Lymph node section stained with H&E, from a whole-slide image of a breast-cancer sentinel node. Magnification about 10×, about 0.5 mm across the frame.
Question: 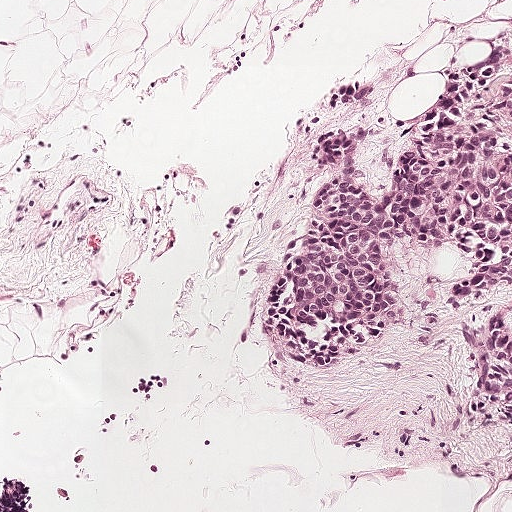
What fraction of the image area is metastatic tumour?

Choices:
 (A) about 5% or less
 (B) about 50% or more
 (C) about 25% to 45%
 (D) about 10% to 20%
 (E) none: no tumour is outlined

Answer: (D) about 10% to 20%
About 20% of the field is tumour.
Two metastatic tumour regions, each outlined as a closed clockwise path in crop pixels (x, y), largest first: region 1: (511, 46), (511, 288), (445, 305), (470, 264), (452, 244), (395, 236), (413, 280), (399, 320), (344, 346), (332, 364), (303, 358), (270, 331), (266, 296), (322, 172), (306, 146), (347, 118), (346, 106), (316, 98), (316, 85), (369, 75), (356, 152), (388, 187), (434, 83); region 2: (511, 300), (511, 402), (504, 402), (494, 400), (473, 388), (469, 380), (465, 348), (469, 335), (480, 318).